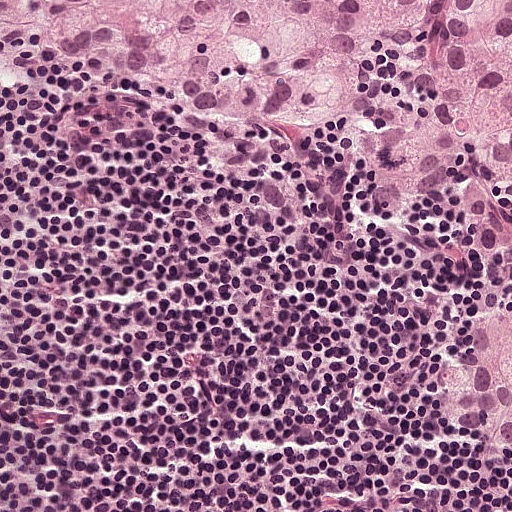
Lymph node section stained with H&E, from a whole-slide image of a breast-cancer sentinel node. Magnification about 20×, about 0.25 mm across the frame.
This field holds annotated metastatic tumour.
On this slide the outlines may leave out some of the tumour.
Outlines of two tumour regions, largest first (closed clockwise paths, crop pixels): region 1: (0, 0), (511, 0), (511, 246), (460, 231), (445, 200), (399, 220), (356, 211), (348, 156), (313, 122), (202, 130), (140, 90), (6, 38); region 2: (511, 308), (511, 453), (477, 443), (446, 422), (434, 378), (455, 340), (486, 312).
About 30% of the image area is annotated as tumour.